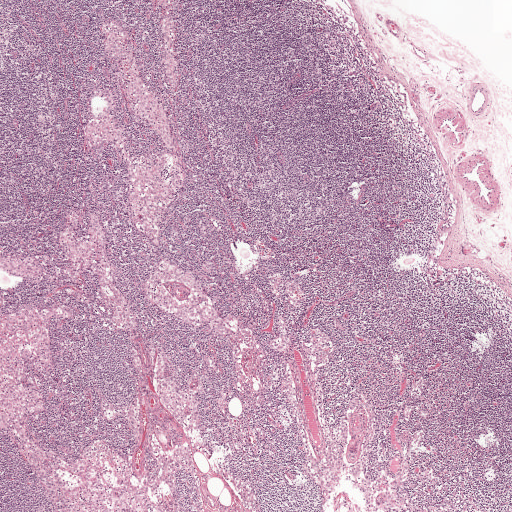
H&E-stained section of a sentinel lymph node (breast cancer), from a whole-slide image, viewed at about 2.5×: the field is about 2.0 mm across.